This is a crop of a whole-slide image: an H&E-stained breast-cancer sentinel lymph node section at roughly 20× magnification (the crop spans about 0.23 mm).
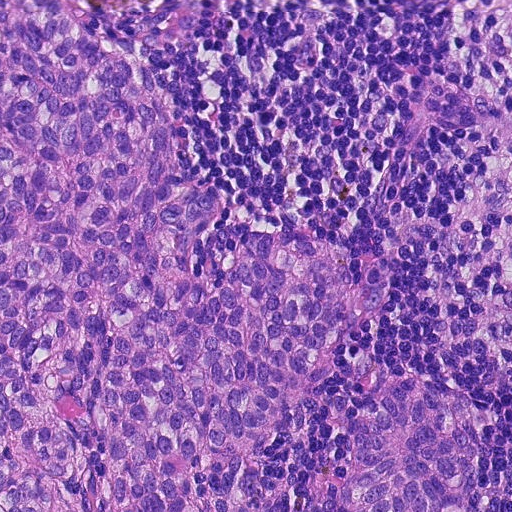
Boundaries of two metastatic tumour regions, simplified and listed clockwise, largest first: region 1: (0, 0), (189, 0), (186, 40), (137, 64), (168, 86), (180, 186), (218, 186), (234, 198), (218, 232), (332, 240), (376, 252), (395, 275), (376, 316), (337, 345), (336, 364), (253, 461), (252, 511), (0, 511); region 2: (378, 358), (482, 401), (490, 438), (472, 511), (344, 511), (357, 389).
About 55% of this field is tumour.